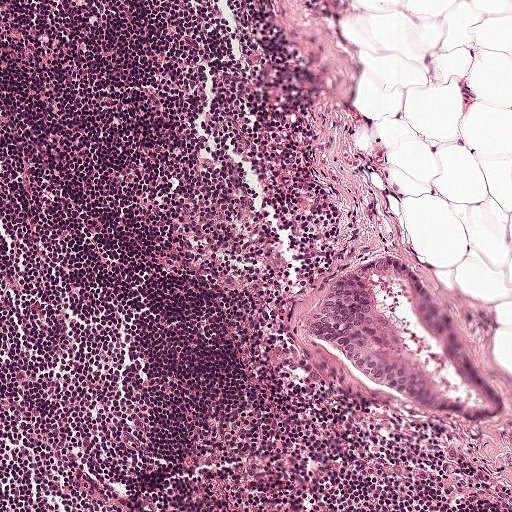
This is a crop of a whole-slide image: an H&E-stained breast-cancer sentinel lymph node section at roughly 10× magnification (the crop spans about 0.5 mm).
Metastatic tumour outline, simplified to 18 points and listed clockwise in crop pixels (x, y): (386, 255), (392, 258), (392, 274), (383, 278), (374, 290), (378, 306), (389, 320), (392, 345), (401, 361), (410, 368), (411, 391), (396, 397), (378, 392), (364, 372), (306, 333), (303, 319), (311, 306), (335, 278).
The annotated tumour makes up about 5% of the crop.